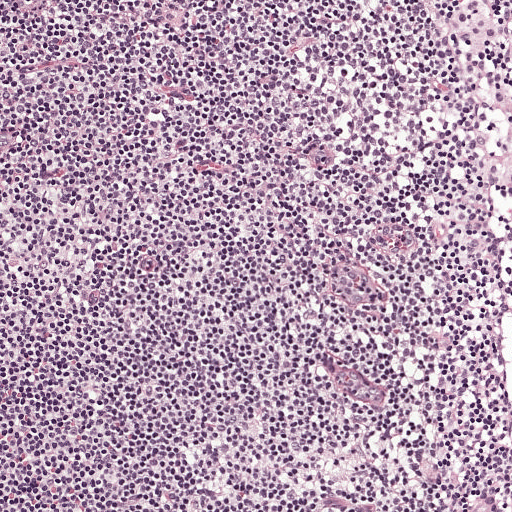
Lymph node section stained with H&E, from a whole-slide image of a breast-cancer sentinel node. Magnification about 10×, about 0.5 mm across the frame.